Image:
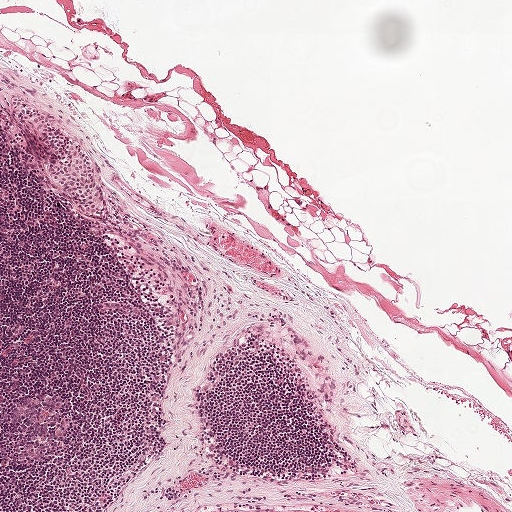
This is a crop of a whole-slide image: an H&E-stained breast-cancer sentinel lymph node section at roughly 5× magnification (the crop spans about 1 mm).
Question:
Where is the metastatic tumour in this field?
Answer:
The outlined metastatic tumour's edge, as a closed clockwise path of 16 points: (17, 97), (27, 101), (46, 114), (91, 158), (100, 187), (106, 196), (109, 220), (107, 226), (95, 226), (83, 220), (64, 191), (54, 184), (42, 142), (31, 129), (22, 125), (11, 101).
Under 5% of this field is tumour.